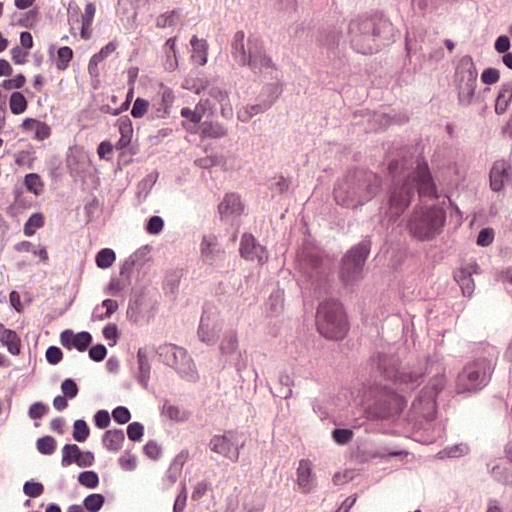
Lymph node section stained with H&E, from a whole-slide image of a breast-cancer sentinel node. Magnification about 40×, about 0.12 mm across the frame.
This field holds annotated metastatic tumour.
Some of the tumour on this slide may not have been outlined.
The outlined metastatic tumour's edge, as a closed clockwise path of 14 points: (457, 0), (463, 109), (501, 175), (506, 240), (463, 422), (423, 458), (379, 453), (291, 356), (301, 228), (326, 131), (304, 90), (304, 59), (282, 34), (282, 3).
About 30% of the image area is annotated as tumour.